This is a crop of a whole-slide image: an H&E-stained breast-cancer sentinel lymph node section at roughly 10× magnification (the crop spans about 0.5 mm).
Image:
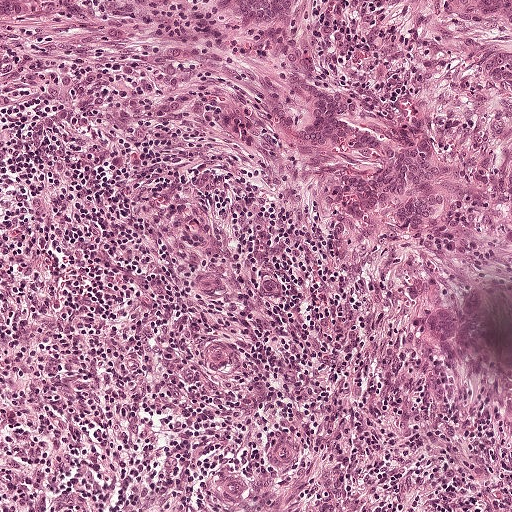
Question:
Trace the edge of each tumour region in this crop, as (x, y) pixel points.
Answer:
One metastatic tumour region; its boundary, reduced to 7 corners and listed clockwise: (0, 0), (511, 0), (511, 500), (456, 454), (343, 235), (143, 147), (3, 106).
About 45% of the image area is annotated as tumour.